This is a crop of a whole-slide image: an H&E-stained breast-cancer sentinel lymph node section at roughly 20× magnification (the crop spans about 0.25 mm).
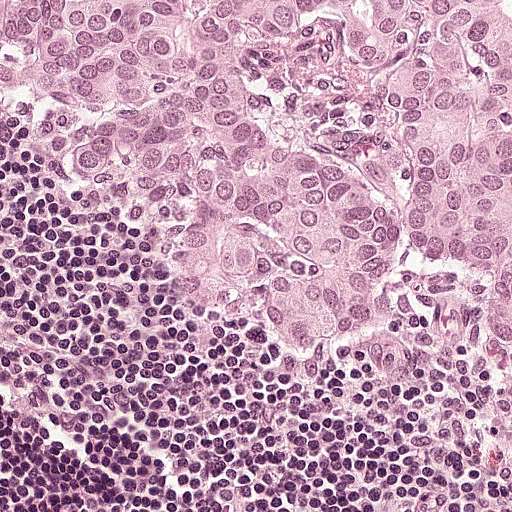
Question: Which parts of this field are metastatic tumour? Answer with the outline of each region, in pixels.
Answer: One metastatic tumour region; its boundary, reduced to 12 corners and listed clockwise: (0, 0), (511, 0), (511, 379), (461, 306), (409, 360), (302, 369), (258, 356), (175, 300), (152, 266), (114, 254), (56, 178), (3, 165).
About 60% of this field is tumour.